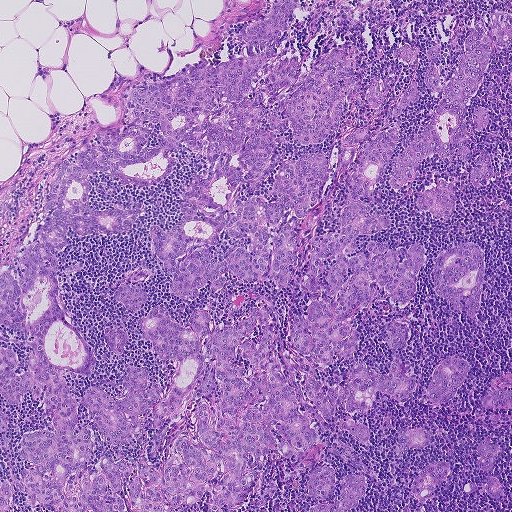
A 0.93-mm field of an H&E-stained sentinel lymph node from a breast-cancer patient (whole-slide image), shown at about 5×.
Boundaries of eight metastatic tumour regions, simplified and listed clockwise, largest first: region 1: (506, 12), (511, 23), (511, 42), (503, 48), (493, 45), (464, 116), (470, 141), (466, 144), (470, 152), (467, 162), (462, 162), (454, 151), (447, 158), (432, 156), (423, 160), (417, 177), (402, 189), (393, 189), (388, 181), (390, 164), (418, 134), (445, 96), (438, 99), (430, 93), (424, 80), (429, 47), (440, 45), (434, 63), (443, 85), (465, 53), (464, 44), (470, 28), (475, 28), (477, 22), (487, 32), (492, 16); region 2: (467, 242), (477, 244), (481, 248), (484, 259), (483, 292), (476, 312), (477, 323), (463, 312), (453, 308), (437, 294), (433, 289), (433, 284), (433, 268), (436, 258), (443, 250); region 3: (457, 356), (466, 362), (469, 366), (469, 372), (453, 400), (449, 403), (428, 404), (420, 404), (418, 399), (424, 394), (435, 370), (441, 361); region 4: (441, 177), (452, 182), (454, 206), (453, 214), (448, 219), (441, 217), (434, 219), (429, 212), (422, 212), (416, 206), (413, 198), (416, 191), (430, 188); region 5: (356, 473), (366, 480), (366, 491), (357, 505), (349, 511), (310, 511), (313, 506), (318, 504), (334, 502), (342, 479), (345, 475); region 6: (435, 462), (446, 462), (449, 465), (449, 470), (445, 480), (436, 487), (435, 492), (423, 502), (417, 502), (410, 493), (411, 484), (420, 470); region 7: (486, 438), (489, 443), (494, 444), (498, 448), (500, 453), (492, 468), (491, 473), (503, 486), (501, 497), (496, 499), (487, 493), (485, 488), (488, 472), (482, 471), (478, 468), (476, 462), (480, 458), (476, 449), (481, 439); region 8: (402, 425), (411, 430), (422, 428), (428, 430), (431, 434), (433, 444), (417, 448), (408, 447), (408, 452), (399, 457), (395, 454), (398, 443), (397, 426).
One more annotated tumour region covers about 40% of the frame and lies across most of its width and height.
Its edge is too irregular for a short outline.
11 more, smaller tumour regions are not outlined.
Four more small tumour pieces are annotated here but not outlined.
About 50% of the image area is annotated as tumour.